Image:
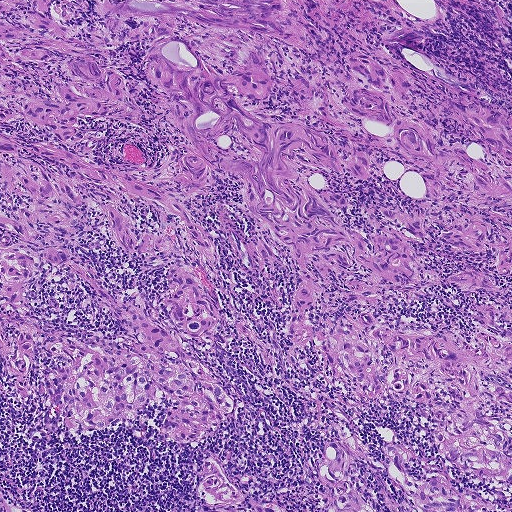
This is a crop of a whole-slide image: an H&E-stained breast-cancer sentinel lymph node section at roughly 5× magnification (the crop spans about 0.93 mm).
Question:
Where is the metastatic tumour in this field?
Answer:
Boundaries of four metastatic tumour regions, simplified and listed clockwise, largest first: region 1: (0, 0), (282, 0), (425, 101), (458, 90), (511, 115), (511, 496), (416, 435), (418, 407), (363, 412), (329, 387), (340, 413), (318, 415), (258, 390), (239, 335), (188, 347), (243, 432), (197, 444), (165, 439), (151, 402), (141, 437), (45, 444), (39, 398), (5, 395); region 2: (382, 445), (396, 445), (408, 454), (407, 468), (413, 482), (420, 483), (440, 472), (447, 474), (453, 487), (459, 491), (465, 487), (472, 490), (485, 500), (498, 505), (487, 511), (423, 511), (414, 498), (391, 478), (387, 472), (389, 464), (381, 452); region 3: (338, 430), (348, 430), (360, 447), (360, 457), (352, 463), (349, 472), (352, 485), (373, 511), (330, 511), (330, 497), (328, 488), (320, 481), (315, 473), (325, 444), (333, 439); region 4: (202, 460), (216, 461), (225, 477), (241, 495), (273, 503), (285, 509), (287, 511), (209, 511), (223, 509), (206, 502), (197, 493), (198, 486), (201, 481), (197, 472), (198, 466).
About 80% of the image area is annotated as tumour.